Image:
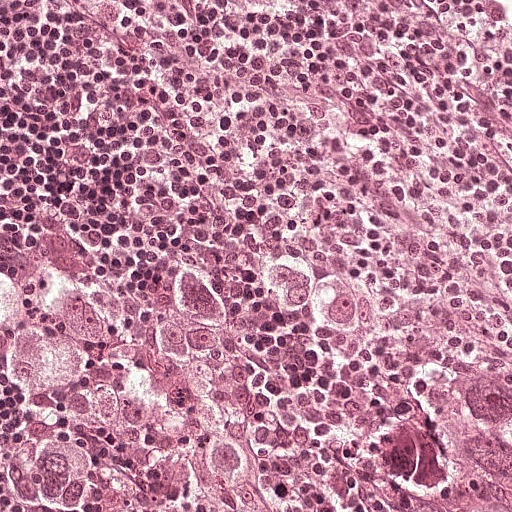
Lymph node section stained with H&E, from a whole-slide image of a breast-cancer sentinel node. Magnification about 20×, about 0.25 mm across the frame.
Question:
Show where the tumour is in this image.
Answer:
Tumour region outline (a closed clockwise path, crop pixels): (216, 181), (341, 218), (458, 232), (511, 260), (511, 511), (0, 511), (0, 212), (53, 184).
About 60% of this field is tumour.